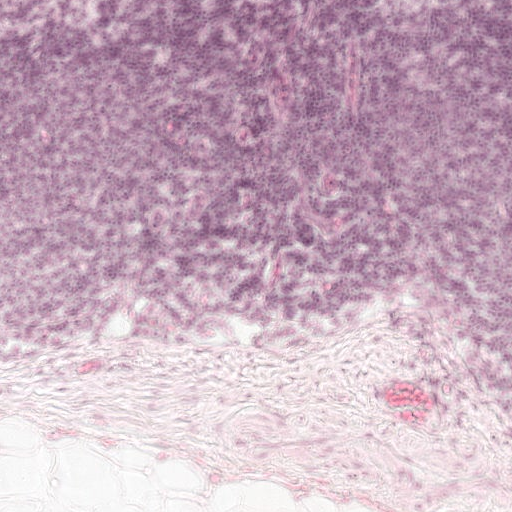
H&E-stained section of a sentinel lymph node (breast cancer), from a whole-slide image, viewed at about 10×: the field is about 0.5 mm across.